This is a crop of a whole-slide image: an H&E-stained breast-cancer sentinel lymph node section at roughly 10× magnification (the crop spans about 0.5 mm).
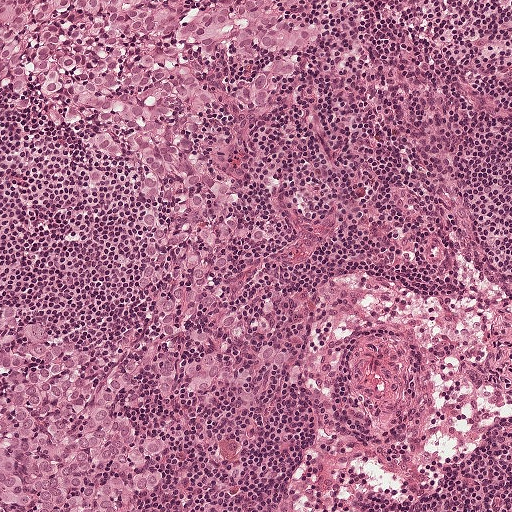
Boundaries of two metastatic tumour regions, simplified and listed clockwise, largest first: region 1: (0, 0), (297, 0), (286, 13), (312, 42), (264, 108), (230, 94), (262, 54), (190, 57), (203, 102), (192, 154), (222, 175), (236, 218), (266, 235), (263, 247), (228, 246), (225, 290), (243, 329), (218, 396), (153, 400), (127, 174), (0, 90); region 2: (0, 300), (90, 358), (127, 359), (133, 366), (117, 412), (141, 436), (164, 440), (164, 453), (140, 466), (163, 478), (163, 484), (132, 511), (0, 511).
About 30% of this field is tumour.